H&E-stained section of a sentinel lymph node (breast cancer), from a whole-slide image, viewed at about 10×: the field is about 0.5 mm across.
Image:
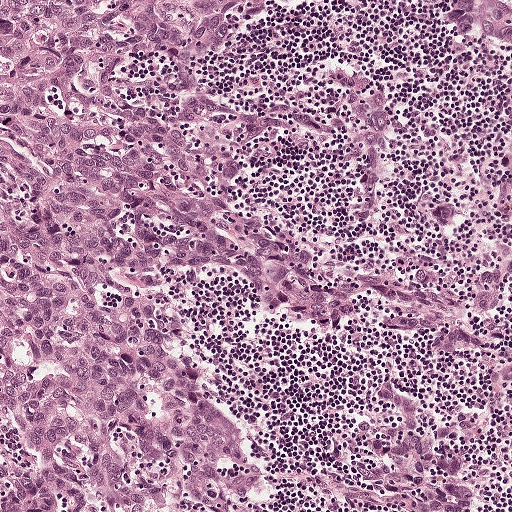
Question:
Does this lymph node field contain metastatic tumour?
Answer:
Yes.
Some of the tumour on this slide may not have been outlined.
The outlined metastatic tumour's edge, as a closed clockwise path of 17 points: (0, 0), (321, 0), (236, 56), (233, 84), (291, 116), (298, 157), (263, 192), (388, 315), (393, 350), (274, 328), (222, 292), (180, 285), (177, 315), (197, 382), (253, 486), (244, 511), (0, 511).
The annotated tumour makes up about 50% of the crop.